A 1-mm field of an H&E-stained sentinel lymph node from a breast-cancer patient (whole-slide image), shown at about 5×.
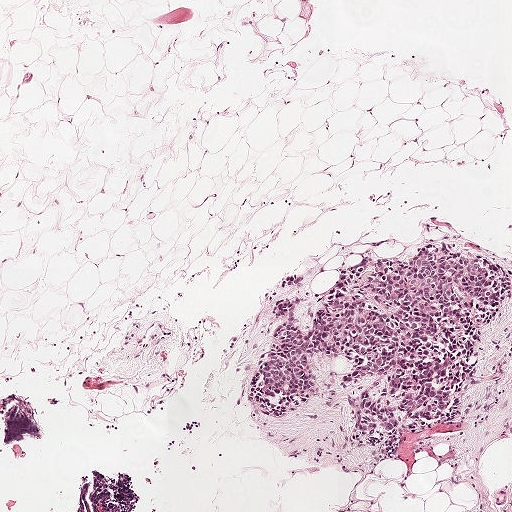
Metastatic tumour outline, simplified to 24 points and listed clockwise in crop pixels (x, y): (440, 243), (500, 263), (509, 298), (479, 332), (457, 405), (364, 434), (349, 405), (376, 380), (339, 386), (351, 366), (314, 352), (323, 382), (312, 398), (283, 416), (251, 399), (278, 317), (270, 306), (290, 293), (275, 276), (301, 271), (294, 310), (310, 327), (334, 275), (366, 258).
About 10% of the image area is annotated as tumour.